H&E-stained section of a sentinel lymph node (breast cancer), from a whole-slide image, viewed at about 2.5×: the field is about 2.0 mm across.
Question: 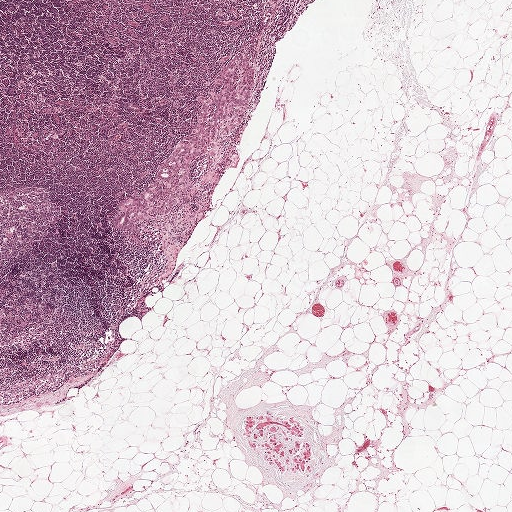
Roughly what share of this field is metastatic tumour?

Choices:
 (A) about 10% to 20%
 (B) about 5% or less
 (C) none: no tumour is outlined
 (D) about 50% or more
 (E) about 25% to 45%

Answer: (B) about 5% or less
About 5% of the field is tumour.
The outlined metastatic tumour's edge, as a closed clockwise path of 24 points: (246, 53), (256, 63), (253, 107), (246, 125), (225, 138), (224, 152), (218, 160), (210, 163), (205, 155), (192, 163), (190, 175), (194, 189), (171, 217), (130, 230), (114, 230), (110, 225), (121, 202), (150, 185), (168, 158), (187, 140), (196, 118), (198, 97), (210, 92), (235, 54).